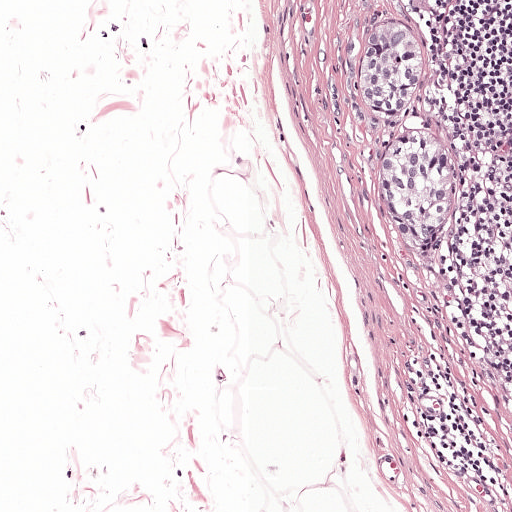
A 0.5-mm field of an H&E-stained sentinel lymph node from a breast-cancer patient (whole-slide image), shown at about 10×.
Metastatic tumour outline, simplified to 19 points and listed clockwise in crop pixels (x, y): (383, 13), (421, 35), (427, 46), (427, 73), (409, 110), (410, 121), (446, 132), (464, 168), (455, 219), (436, 246), (425, 253), (402, 246), (388, 221), (381, 168), (399, 127), (394, 116), (362, 96), (356, 81), (365, 44).
About 5% of the image area is annotated as tumour.